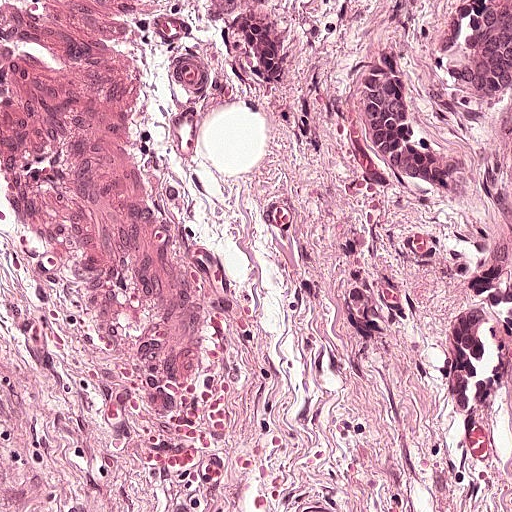
Lymph node section stained with H&E, from a whole-slide image of a breast-cancer sentinel node. Magnification about 20×, about 0.25 mm across the frame.
Outlines of two tumour regions, largest first (closed clockwise paths, crop pixels): region 1: (480, 0), (511, 0), (511, 159), (500, 128), (445, 95), (434, 78), (437, 36), (450, 16); region 2: (366, 60), (399, 60), (400, 102), (416, 128), (436, 144), (436, 150), (446, 159), (458, 183), (458, 201), (442, 198), (415, 182), (398, 178), (370, 156), (349, 96).
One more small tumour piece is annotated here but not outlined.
About 5% of this field is tumour.